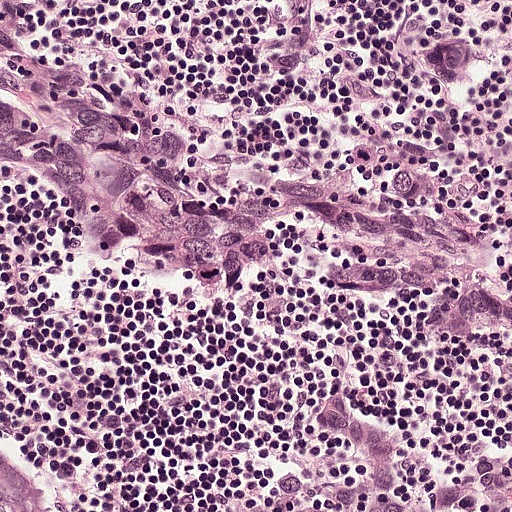
Lymph node section stained with H&E, from a whole-slide image of a breast-cancer sentinel node. Magnification about 20×, about 0.25 mm across the frame.
This field holds annotated metastatic tumour.
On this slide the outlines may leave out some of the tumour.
Boundaries of two metastatic tumour regions, simplified and listed clockwise, largest first: region 1: (0, 0), (113, 0), (88, 16), (116, 58), (178, 112), (242, 147), (296, 224), (338, 261), (349, 331), (110, 286), (2, 215); region 2: (0, 488), (5, 497), (15, 511), (0, 511).
About 25% of the image area is annotated as tumour.